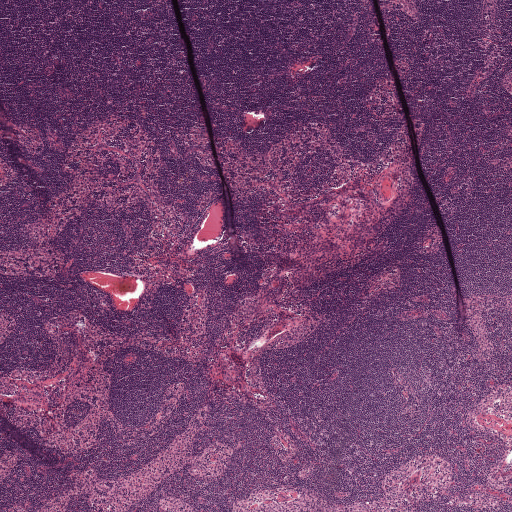
A 2.0-mm field of an H&E-stained sentinel lymph node from a breast-cancer patient (whole-slide image), shown at about 2.5×.